Lymph node section stained with H&E, from a whole-slide image of a breast-cancer sentinel node. Magnification about 5×, about 0.93 mm across the frame.
Image:
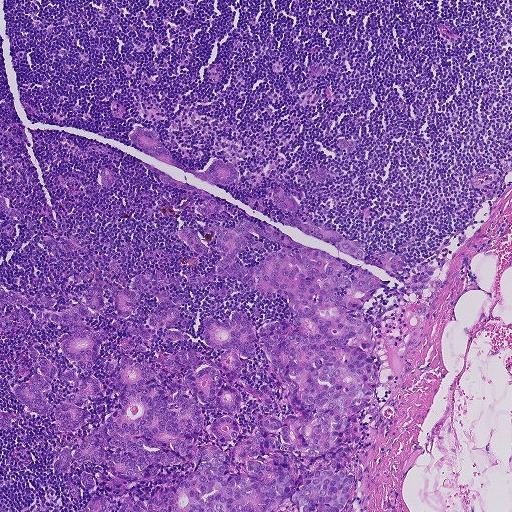
Question:
Which parts of this field are metastatic tumour?
Answer:
Metastatic tumour outline, simplified to 35 points and listed clockwise in crop pixels (x, y): (133, 126), (232, 164), (222, 204), (263, 230), (248, 199), (279, 222), (279, 186), (405, 258), (361, 305), (377, 382), (339, 511), (79, 511), (109, 489), (70, 483), (102, 466), (52, 463), (111, 410), (122, 346), (58, 433), (14, 385), (70, 370), (70, 326), (0, 285), (56, 314), (169, 273), (183, 337), (161, 350), (220, 366), (204, 319), (242, 313), (260, 341), (294, 322), (170, 233), (238, 223), (163, 184).
About 30% of the image area is annotated as tumour.